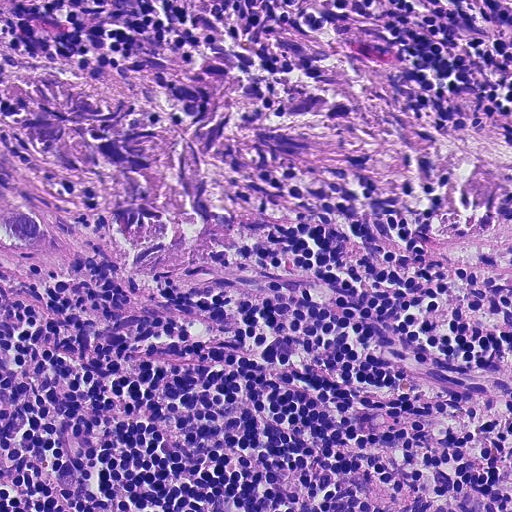
H&E-stained section of a sentinel lymph node (breast cancer), from a whole-slide image, viewed at about 20×: the field is about 0.23 mm across.
Boundaries of two metastatic tumour regions, simplified and listed clockwise, largest first: region 1: (328, 6), (436, 126), (456, 82), (511, 120), (511, 342), (422, 323), (511, 419), (400, 455), (497, 511), (357, 511), (337, 432), (427, 385), (266, 304), (264, 373), (132, 374), (166, 430), (75, 510), (34, 404), (8, 487), (0, 34), (202, 46), (258, 109), (316, 86), (252, 22); region 2: (0, 0), (70, 0), (70, 9), (42, 26), (0, 22).
The annotated tumour makes up about 70% of the crop.